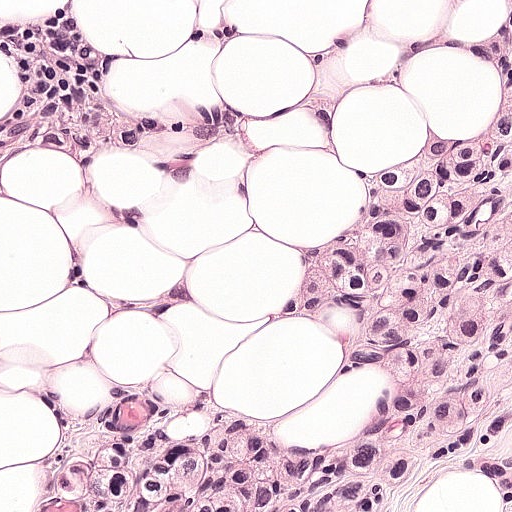
H&E-stained section of a sentinel lymph node (breast cancer), from a whole-slide image, viewed at about 20×: the field is about 0.25 mm across.
Two metastatic tumour regions, each outlined as a closed clockwise path in crop pixels (x, y), largest first: region 1: (511, 0), (511, 511), (22, 511), (80, 460), (80, 424), (0, 395), (0, 340), (137, 356), (182, 392), (256, 421), (350, 421), (354, 366), (292, 271), (292, 242), (370, 197), (411, 138), (484, 97), (492, 58), (482, 2); region 2: (96, 82), (115, 88), (189, 90), (224, 97), (231, 108), (224, 126), (180, 160), (122, 164), (78, 147), (61, 147), (0, 166), (0, 112), (28, 88).
The annotated tumour makes up about 45% of the crop.